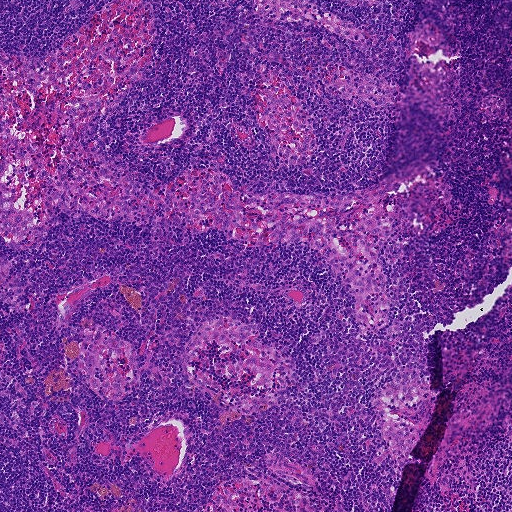
This is a crop of a whole-slide image: an H&E-stained breast-cancer sentinel lymph node section at roughly 5× magnification (the crop spans about 0.93 mm).
Question: Is any metastatic breast cancer visible in this crop?
Answer: No: no metastatic tumour is outlined anywhere in this field.